H&E-stained section of a sentinel lymph node (breast cancer), from a whole-slide image, viewed at about 20×: the field is about 0.23 mm across.
Image:
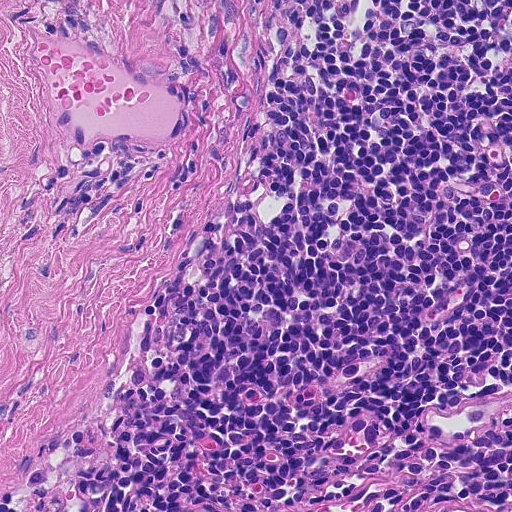
Question:
Is there metastatic carcinoma in this field?
Answer:
No. No metastatic tumour is outlined in this field.